H&E-stained section of a sentinel lymph node (breast cancer), from a whole-slide image, viewed at about 5×: the field is about 0.93 mm across.
Question: 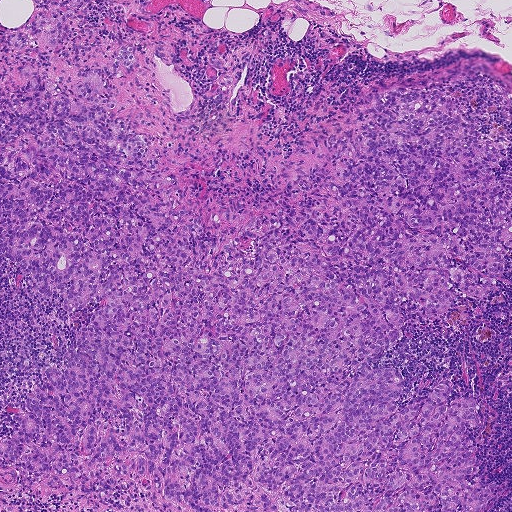
About how much of this crop is taken up by metastatic carcinoma?

Choices:
 (A) about 25% to 45%
 (B) about 10% to 20%
 (C) none: no tumour is outlined
 (D) about 50% or more
 (E) about 5% or less

Answer: (D) about 50% or more
About 65% of the field is tumour.
The outlined metastatic tumour's edge, as a closed clockwise path of 23 points: (129, 43), (109, 110), (203, 224), (392, 89), (454, 97), (511, 175), (506, 302), (369, 367), (398, 409), (429, 378), (479, 404), (479, 490), (509, 481), (487, 511), (193, 511), (134, 471), (0, 492), (0, 435), (99, 297), (70, 314), (0, 262), (0, 90), (72, 105).